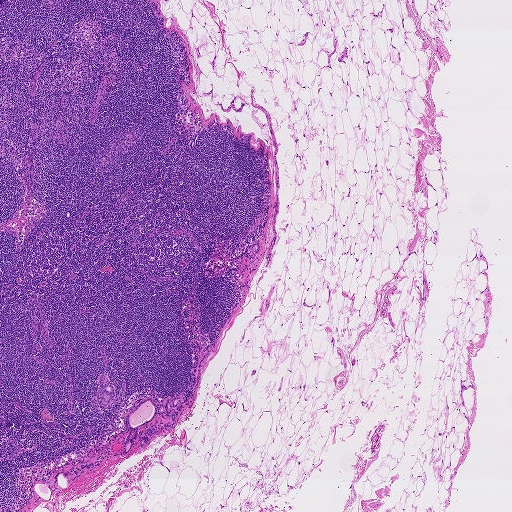
Lymph node section stained with H&E, from a whole-slide image of a breast-cancer sentinel node. Magnification about 2.5×, about 1.9 mm across the frame.
Three metastatic tumour regions, each outlined as a closed clockwise path in crop pixels (x, y), largest first: region 1: (148, 397), (152, 397), (156, 405), (165, 405), (172, 398), (180, 397), (179, 403), (173, 408), (176, 411), (175, 419), (170, 420), (165, 413), (156, 415), (151, 421), (138, 429), (137, 435), (133, 440), (131, 448), (126, 453), (123, 450), (129, 432), (125, 427), (125, 416), (139, 402); region 2: (101, 374), (107, 376), (110, 382), (114, 386), (112, 402), (108, 406), (101, 406), (96, 399), (96, 391), (100, 383), (97, 377); region 3: (153, 424), (155, 424), (159, 427), (159, 432), (152, 436), (147, 436), (148, 440), (148, 442), (141, 447), (137, 441), (138, 438), (144, 435), (143, 434), (145, 430).
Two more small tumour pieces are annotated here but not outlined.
Under 5% of the image area is annotated as tumour.